Image:
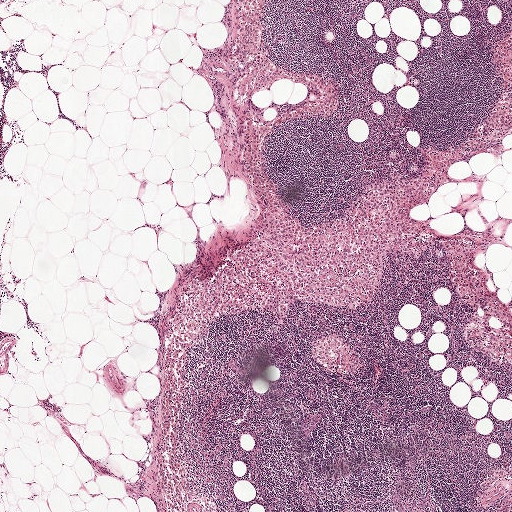
This is a crop of a whole-slide image: an H&E-stained breast-cancer sentinel lymph node section at roughly 2.5× magnification (the crop spans about 2.0 mm).
Question:
Is any metastatic breast cancer visible in this crop?
Answer:
No, this field holds no outlined metastasis.